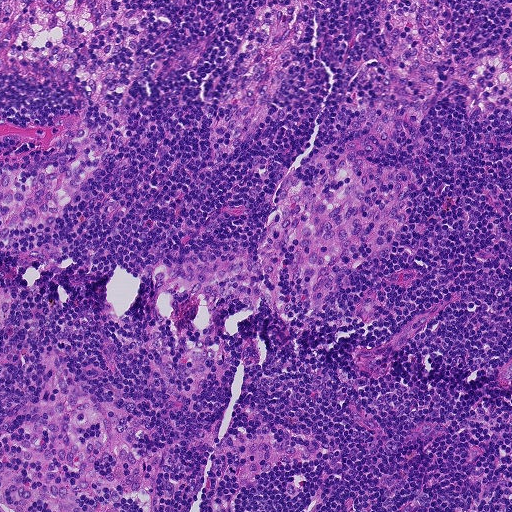
A 0.46-mm field of an H&E-stained sentinel lymph node from a breast-cancer patient (whole-slide image), shown at about 10×.